Image:
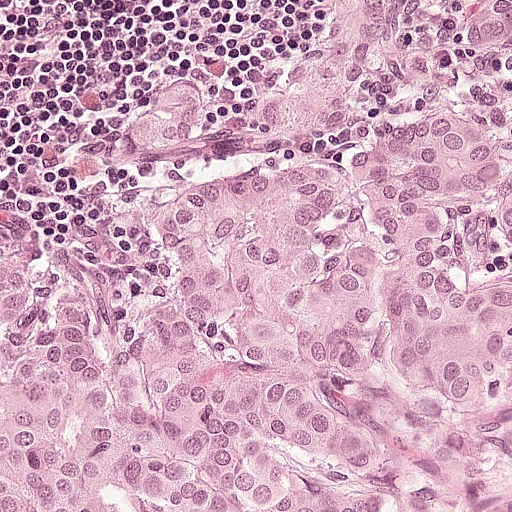
This is a crop of a whole-slide image: an H&E-stained breast-cancer sentinel lymph node section at roughly 20× magnification (the crop spans about 0.25 mm).
Question:
Where is the metastatic tumour in this field?
Answer:
Tumour region outline (a closed clockwise path, crop pixels): (511, 0), (511, 511), (0, 511), (0, 239), (51, 256), (93, 306), (165, 310), (168, 266), (104, 230), (94, 204), (144, 192), (230, 194), (264, 167), (160, 167), (114, 151), (105, 130), (144, 92), (250, 104), (294, 62), (332, 1).
About 80% of this field is tumour.